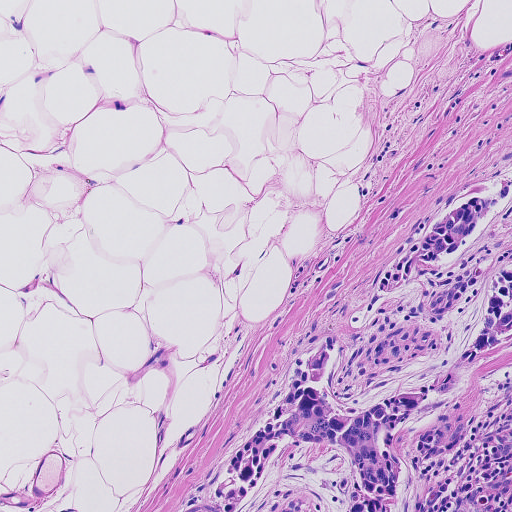
This is a crop of a whole-slide image: an H&E-stained breast-cancer sentinel lymph node section at roughly 10× magnification (the crop spans about 0.46 mm).
Metastatic tumour outline, simplified to 6 points and listed clockwise in crop pixels (x, y): (511, 167), (511, 511), (200, 511), (300, 352), (342, 325), (417, 219).
About 25% of this field is tumour.